A 0.12-mm field of an H&E-stained sentinel lymph node from a breast-cancer patient (whole-slide image), shown at about 40×.
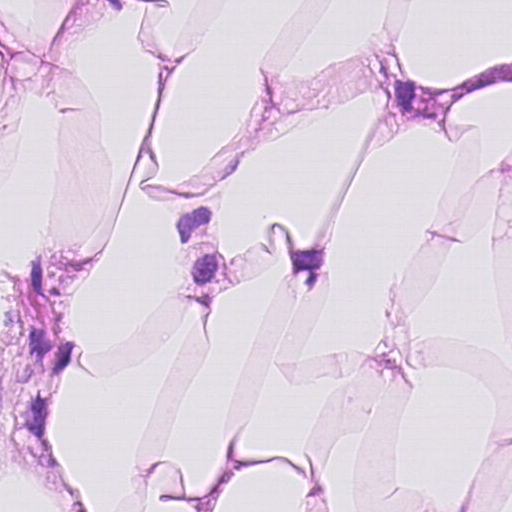
This field holds annotated metastatic tumour.
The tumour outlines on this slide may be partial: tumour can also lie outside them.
Metastatic tumour outline, simplified to 15 points and listed clockwise in crop pixels (x, y): (180, 199), (239, 216), (265, 274), (206, 290), (144, 264), (75, 274), (76, 356), (61, 413), (95, 511), (45, 509), (0, 488), (0, 270), (48, 249), (115, 249), (158, 202).
The annotated tumour makes up about 10% of the crop.